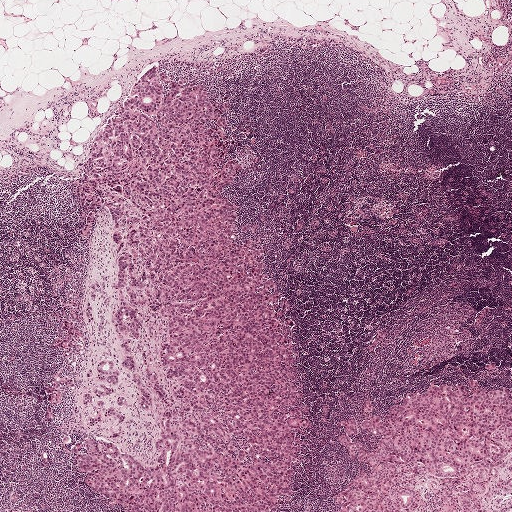
This is a crop of a whole-slide image: an H&E-stained breast-cancer sentinel lymph node section at roughly 2.5× magnification (the crop spans about 2.0 mm).
Metastatic tumour is annotated in this field.
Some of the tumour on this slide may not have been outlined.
Outlines of eight tumour regions, largest first (closed clockwise paths, crop pixels): region 1: (151, 66), (229, 95), (222, 161), (237, 171), (221, 192), (234, 241), (264, 249), (289, 304), (312, 426), (274, 511), (110, 509), (71, 451), (98, 436), (150, 467), (161, 412), (182, 410), (160, 361), (168, 325), (137, 307), (125, 371), (109, 216), (82, 237), (73, 194), (98, 127); region 2: (470, 380), (489, 390), (503, 386), (511, 400), (511, 511), (338, 511), (335, 497), (370, 470), (338, 437), (370, 453), (379, 439), (367, 430), (348, 434), (344, 419), (367, 422), (372, 415), (383, 422), (407, 394), (422, 394), (432, 384), (464, 386), (472, 398), (475, 393); region 3: (108, 359), (115, 363), (118, 377), (116, 386), (110, 387), (114, 393), (106, 398), (97, 396), (92, 406), (84, 406), (79, 396), (86, 393), (93, 392), (94, 389), (101, 385), (96, 368), (101, 360); region 4: (69, 310), (73, 311), (77, 314), (78, 320), (73, 324), (73, 330), (76, 341), (80, 346), (80, 351), (79, 356), (76, 357), (70, 357), (65, 356), (64, 354), (65, 350), (54, 346), (57, 339), (69, 334), (59, 329), (63, 322), (60, 314), (60, 312), (66, 312), (68, 315); region 5: (60, 373), (63, 376), (69, 377), (74, 379), (78, 390), (76, 392), (72, 391), (65, 384), (62, 383), (60, 391), (62, 397), (60, 402), (58, 405), (52, 406), (52, 417), (49, 422), (47, 422), (43, 421), (43, 419), (47, 410), (55, 396), (54, 390), (50, 387), (52, 380); region 6: (136, 373), (140, 374), (150, 392), (152, 403), (149, 411), (142, 410), (139, 391), (131, 381), (133, 375); region 7: (146, 368), (156, 373), (165, 390), (169, 407), (166, 406), (157, 397), (152, 387), (151, 382), (146, 378), (145, 376), (145, 369); region 8: (101, 399), (107, 407), (115, 407), (120, 409), (126, 416), (126, 420), (120, 422), (115, 418), (106, 419), (101, 408), (96, 405), (97, 400).
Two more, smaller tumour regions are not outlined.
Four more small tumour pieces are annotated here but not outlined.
The annotated tumour makes up about 35% of the crop.